Image:
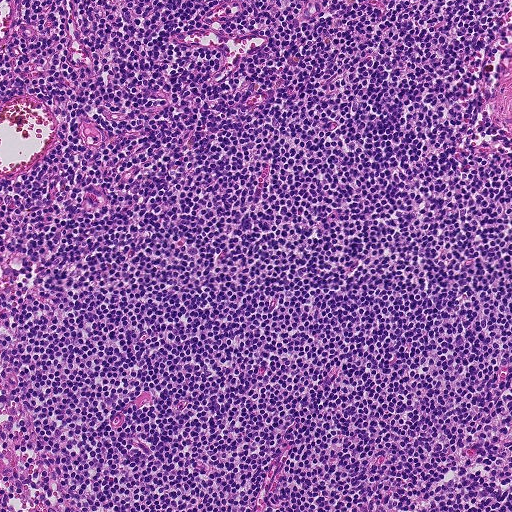
This is a crop of a whole-slide image: an H&E-stained breast-cancer sentinel lymph node section at roughly 10× magnification (the crop spans about 0.46 mm).
Question:
Is any metastatic breast cancer visible in this crop?
Answer:
No. No metastatic tumour is outlined in this field.